H&E-stained section of a sentinel lymph node (breast cancer), from a whole-slide image, viewed at about 20×: the field is about 0.25 mm across.
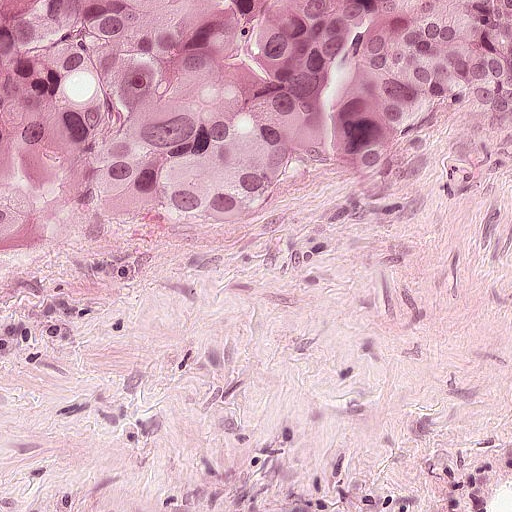
Question: Which parts of this field are metastatic tumour? Answer with the outline of each region, in pixels.
Answer: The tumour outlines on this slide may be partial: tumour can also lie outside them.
Metastatic tumour outline, simplified to 11 points and listed clockwise in crop pixels (x, y): (0, 0), (511, 0), (511, 112), (446, 130), (376, 180), (312, 172), (246, 224), (198, 226), (136, 209), (68, 214), (4, 263).
The annotated tumour makes up about 35% of the crop.